Lymph node section stained with H&E, from a whole-slide image of a breast-cancer sentinel node. Magnification about 5×, about 1 mm across the frame.
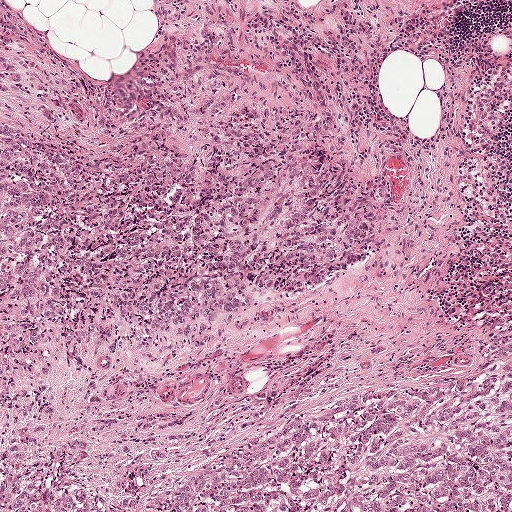
Boundaries of three metastatic tumour regions, simplified and listed clockwise, largest first: region 1: (0, 51), (48, 82), (154, 123), (310, 151), (375, 219), (360, 268), (289, 306), (104, 341), (2, 382); region 2: (511, 329), (511, 511), (123, 511), (261, 456), (315, 420); region 3: (0, 465), (20, 474), (35, 474), (58, 484), (73, 496), (78, 496), (83, 504), (94, 511), (0, 511).
About 45% of the image area is annotated as tumour.